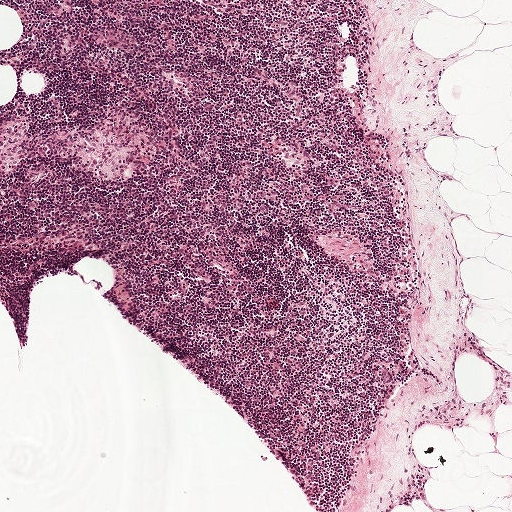
A 1-mm field of an H&E-stained sentinel lymph node from a breast-cancer patient (whole-slide image), shown at about 5×.